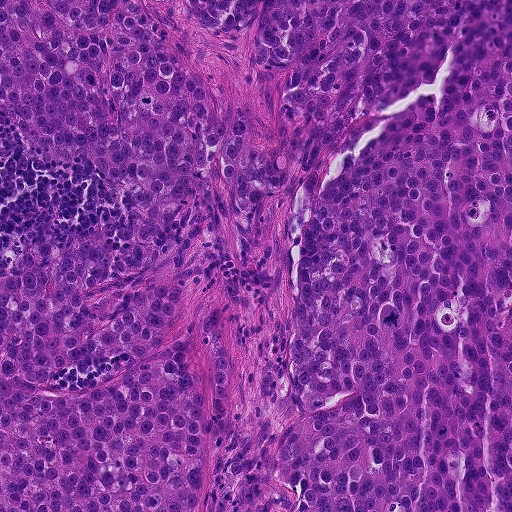
Lymph node section stained with H&E, from a whole-slide image of a breast-cancer sentinel node. Magnification about 10×, about 0.46 mm across the frame.
Question: Which parts of this field are metastatic tumour?
Answer: Metastatic tumour outline, simplified to 12 points and listed clockwise in crop pixels (x, y): (0, 0), (511, 0), (511, 511), (0, 511), (0, 271), (39, 218), (52, 218), (59, 242), (116, 213), (90, 168), (28, 148), (0, 120).
About 95% of this field is tumour.